Question: 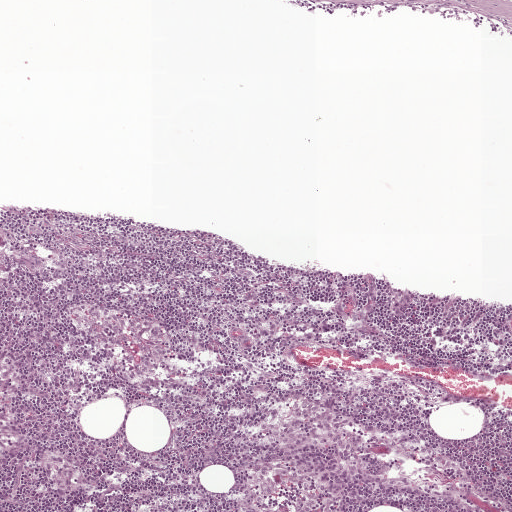
Which magnification is this H&E lymph node field most likely shown at?

Choices:
 (A) about 2.5×
 (B) about 20×
 (C) about 5×
 (D) about 10×
 (E) about 40×

Answer: (C) about 5×
H&E-stained section of a sentinel lymph node (breast cancer), from a whole-slide image, viewed at about 5×: the field is about 1 mm across.